Question: 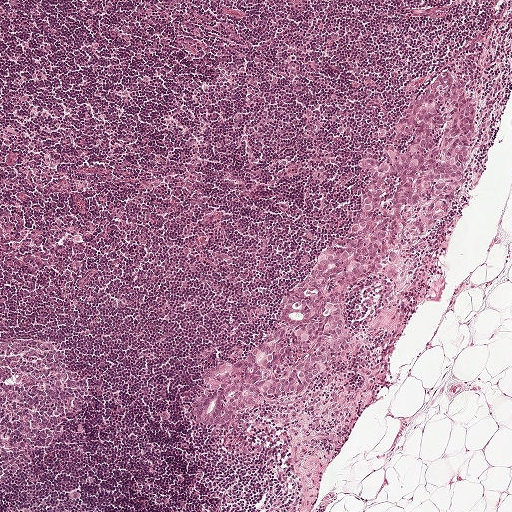
A 1-mm field of an H&E-stained sentinel lymph node from a breast-cancer patient (whole-slide image), shown at about 5×.
About how much of this crop is taken up by metastatic carcinoma?

Choices:
 (A) about 10% to 20%
 (B) about 5% or less
 (C) none: no tumour is outlined
 (D) about 25% to 45%
 (E) about 50% or more

Answer: (A) about 10% to 20%
About 10% of the field is tumour.
The outlined metastatic tumour's edge, as a closed clockwise path of 24 points: (459, 73), (480, 91), (473, 180), (458, 216), (416, 243), (415, 270), (403, 286), (386, 292), (376, 276), (351, 291), (347, 316), (355, 343), (309, 401), (226, 427), (195, 427), (186, 415), (210, 371), (267, 336), (303, 281), (341, 246), (360, 203), (364, 160), (388, 151), (437, 75).